Image:
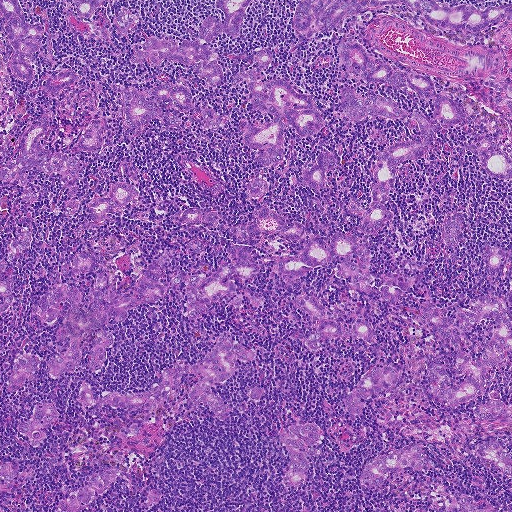
Lymph node section stained with H&E, from a whole-slide image of a breast-cancer sentinel node. Magnification about 5×, about 0.93 mm across the frame.
Question:
Where is the metastatic tumour in this field? Give each region's outline as (x, y) pixel points.
Answer:
Outlines of the eight largest metastatic tumour regions, each a closed clockwise path in crop pixels (x, y), largest first: region 1: (355, 43), (369, 60), (422, 76), (436, 92), (461, 104), (465, 117), (454, 124), (432, 121), (426, 149), (396, 166), (395, 182), (383, 204), (393, 214), (391, 222), (372, 236), (359, 231), (361, 218), (350, 210), (350, 203), (370, 206), (382, 151), (419, 132), (401, 118), (347, 118), (342, 90), (347, 85), (362, 99), (376, 95), (430, 120), (435, 102), (372, 83), (351, 70), (341, 60), (342, 46); region 2: (170, 248), (159, 284), (167, 287), (163, 295), (99, 330), (114, 337), (99, 371), (91, 366), (90, 330), (78, 363), (63, 377), (47, 372), (47, 363), (69, 346), (69, 337), (62, 344), (55, 340), (68, 303), (59, 302), (58, 320), (50, 324), (36, 314), (38, 296), (63, 284), (84, 299), (96, 271), (72, 268), (76, 252), (94, 253), (106, 284), (118, 277), (117, 291), (134, 285); region 3: (486, 293), (501, 304), (500, 313), (510, 314), (511, 360), (510, 356), (486, 372), (485, 389), (471, 400), (449, 406), (434, 396), (431, 366), (442, 366), (451, 388), (457, 388), (469, 370), (458, 375), (454, 370), (454, 347), (424, 322), (421, 304), (432, 300), (442, 316), (453, 318); region 4: (226, 332), (233, 339), (250, 347), (256, 354), (251, 362), (242, 363), (234, 358), (233, 377), (216, 384), (211, 392), (228, 401), (232, 410), (227, 418), (219, 421), (207, 408), (191, 401), (186, 393), (206, 375), (203, 374), (184, 375), (176, 391), (155, 411), (80, 404), (79, 386), (87, 381), (93, 399), (111, 391), (138, 394), (156, 386), (162, 380), (164, 370), (180, 360), (186, 359), (194, 364), (204, 361); region 5: (260, 48), (267, 48), (271, 53), (271, 61), (261, 71), (264, 83), (278, 79), (285, 80), (294, 92), (310, 96), (324, 121), (324, 128), (306, 137), (299, 136), (289, 125), (284, 130), (282, 137), (285, 158), (258, 165), (254, 159), (260, 155), (257, 149), (244, 142), (245, 121), (259, 126), (273, 121), (273, 114), (252, 110), (248, 104), (250, 97), (247, 84), (240, 81), (231, 86), (231, 79), (236, 73), (254, 68), (257, 61), (255, 54); region 6: (300, 0), (435, 0), (445, 6), (466, 3), (479, 10), (500, 6), (506, 3), (511, 3), (511, 23), (486, 30), (464, 31), (436, 24), (406, 4), (378, 5), (345, 18), (327, 30), (306, 35), (299, 35), (291, 23); region 7: (346, 233), (369, 238), (370, 268), (376, 277), (393, 272), (419, 283), (393, 304), (383, 300), (378, 279), (370, 294), (365, 296), (346, 280), (334, 277), (344, 259), (332, 259), (283, 283), (278, 266), (281, 260), (303, 250), (308, 239), (320, 237), (328, 244), (334, 234); region 8: (250, 0), (240, 24), (238, 37), (232, 37), (222, 30), (206, 45), (218, 50), (220, 56), (218, 62), (222, 67), (223, 80), (218, 83), (206, 85), (194, 70), (171, 60), (165, 59), (154, 65), (149, 58), (128, 61), (134, 58), (134, 45), (145, 40), (151, 37), (170, 41), (196, 41), (198, 40), (200, 27), (208, 16), (214, 16), (222, 23), (226, 19), (224, 12), (215, 7), (215, 1).
Region 3 encloses a non-tumour hole of about 15% of its area.
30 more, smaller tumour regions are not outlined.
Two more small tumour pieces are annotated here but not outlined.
The annotated tumour makes up about 25% of the crop.